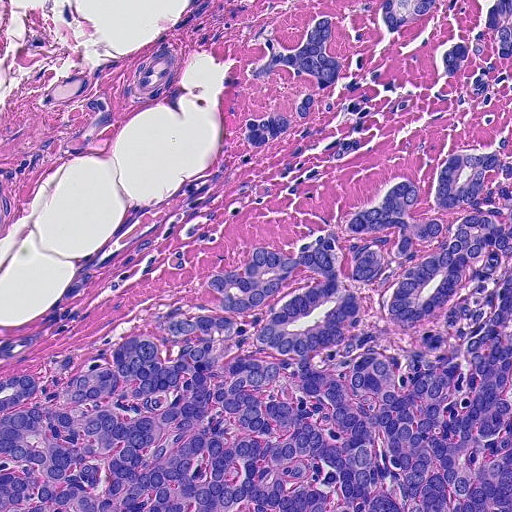
Lymph node section stained with H&E, from a whole-slide image of a breast-cancer sentinel node. Magnification about 20×, about 0.23 mm across the frame.
Boundaries of four metastatic tumour regions, simplified and listed clockwise, largest first: region 1: (509, 128), (511, 511), (0, 511), (0, 378), (68, 348), (110, 348), (250, 251), (292, 248); region 2: (332, 13), (326, 54), (339, 60), (339, 73), (331, 84), (320, 90), (319, 84), (310, 75), (296, 75), (296, 70), (282, 68), (269, 70), (257, 77), (249, 70), (268, 60), (262, 48), (250, 42), (272, 23), (274, 36), (282, 48), (296, 50), (306, 42), (319, 18); region 3: (492, 0), (511, 0), (511, 57), (484, 62), (472, 58), (452, 77), (443, 68), (443, 55), (450, 42), (462, 40), (474, 34), (484, 24); region 4: (437, 0), (432, 10), (422, 19), (396, 31), (384, 28), (382, 15), (384, 1).
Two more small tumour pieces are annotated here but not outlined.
About 55% of the image area is annotated as tumour.